Image:
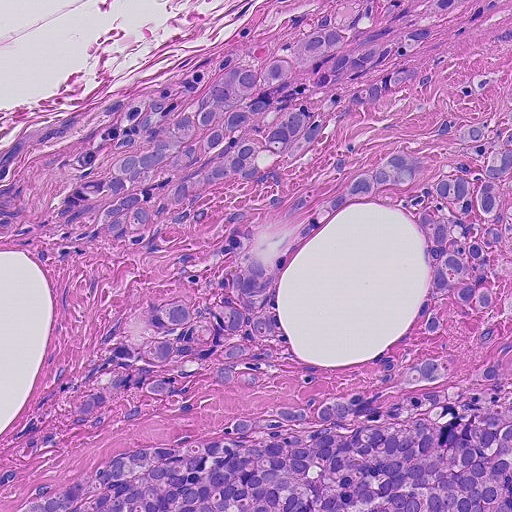
A 0.23-mm field of an H&E-stained sentinel lymph node from a breast-cancer patient (whole-slide image), shown at about 20×.
Question:
Which parts of this field are metastatic tumour?
Answer:
The outlined metastatic tumour's edge, as a closed clockwise path of 22 points: (340, 0), (511, 0), (341, 130), (380, 154), (442, 107), (511, 99), (511, 511), (25, 511), (148, 446), (392, 388), (431, 254), (402, 209), (362, 202), (272, 291), (264, 390), (111, 424), (66, 406), (189, 270), (90, 244), (85, 218), (97, 168), (190, 85).
About 60% of this field is tumour.